This is a crop of a whole-slide image: an H&E-stained breast-cancer sentinel lymph node section at roughly 5× magnification (the crop spans about 0.93 mm).
Question: 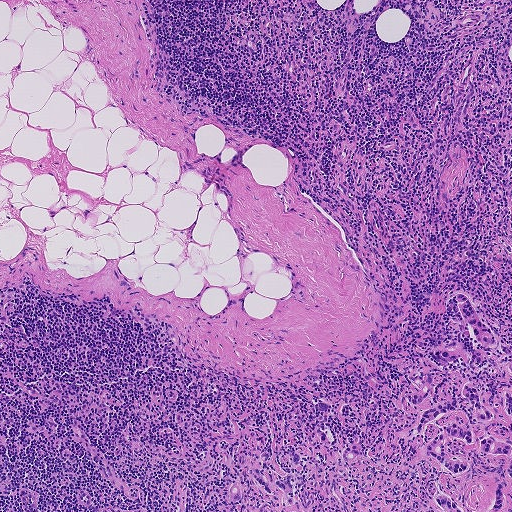
About how much of this crop is taken up by metastatic carcinoma?

Choices:
 (A) about 50% or more
 (B) about 10% to 20%
 (C) about 5% or less
 (D) none: no tumour is outlined
 (E) about 25% to 45%

Answer: (C) about 5% or less
Boundaries of four metastatic tumour regions, simplified and listed clockwise, largest first: region 1: (465, 289), (499, 339), (508, 341), (511, 379), (485, 376), (490, 399), (511, 389), (511, 511), (442, 511), (431, 502), (441, 493), (439, 468), (422, 450), (418, 407), (398, 398), (423, 389), (403, 375), (444, 368), (424, 353), (431, 348), (482, 350), (460, 311), (457, 294); region 2: (362, 440), (360, 450), (357, 456), (350, 461), (345, 461), (341, 455), (343, 448), (349, 444); region 3: (251, 466), (259, 469), (270, 488), (272, 494), (269, 495), (264, 491), (255, 479), (247, 472); region 4: (326, 402), (329, 404), (326, 411), (324, 418), (319, 423), (316, 417), (320, 412), (316, 404), (319, 403).
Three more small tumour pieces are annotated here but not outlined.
About 5% of the field is tumour.